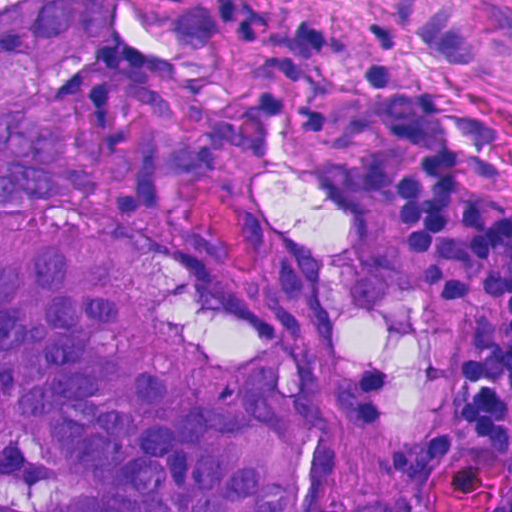
H&E-stained section of a sentinel lymph node (breast cancer), from a whole-slide image, viewed at about 40×: the field is about 0.12 mm across.
The outlined metastatic tumour's edge, as a closed clockwise path of 14 points: (0, 0), (119, 0), (99, 59), (43, 106), (66, 188), (25, 221), (97, 237), (131, 232), (155, 306), (225, 365), (270, 353), (293, 421), (291, 511), (0, 511).
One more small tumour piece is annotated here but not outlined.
About 35% of this field is tumour.